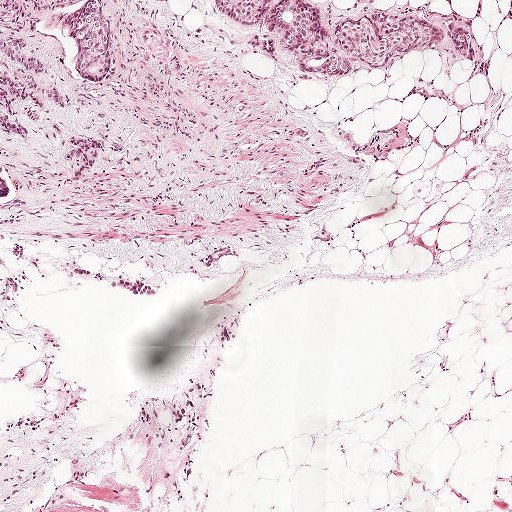
H&E-stained section of a sentinel lymph node (breast cancer), from a whole-slide image, viewed at about 5×: the field is about 1 mm across.
Metastatic tumour is annotated in this field.
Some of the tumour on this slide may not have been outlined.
Boundaries of two metastatic tumour regions, simplified and listed clockwise, largest first: region 1: (0, 0), (333, 0), (371, 20), (443, 17), (485, 34), (464, 71), (387, 119), (344, 207), (288, 263), (208, 268), (99, 255), (3, 300); region 2: (0, 410), (5, 415), (45, 428), (123, 479), (158, 511), (0, 511).
About 45% of the image area is annotated as tumour.